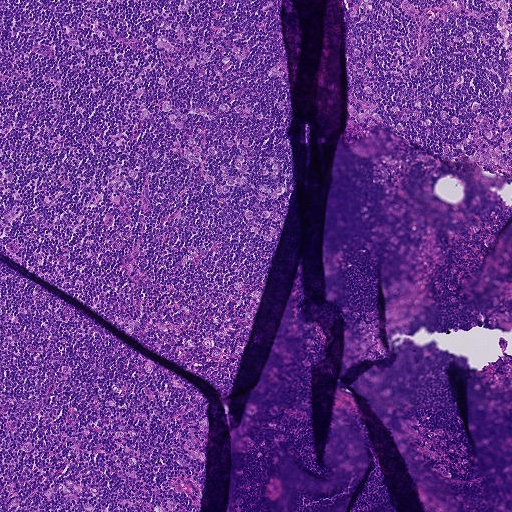
Lymph node section stained with H&E, from a whole-slide image of a breast-cancer sentinel node. Magnification about 5×, about 0.93 mm across the frame.
This field holds annotated metastatic tumour.
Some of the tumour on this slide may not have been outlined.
Outlines of three tumour regions, largest first (closed clockwise paths, crop pixels): region 1: (0, 0), (283, 0), (297, 182), (230, 394), (0, 255); region 2: (0, 259), (203, 392), (210, 425), (199, 511), (0, 511); region 3: (342, 0), (511, 0), (511, 186), (371, 122), (367, 137), (343, 145).
The annotated tumour makes up about 60% of the crop.